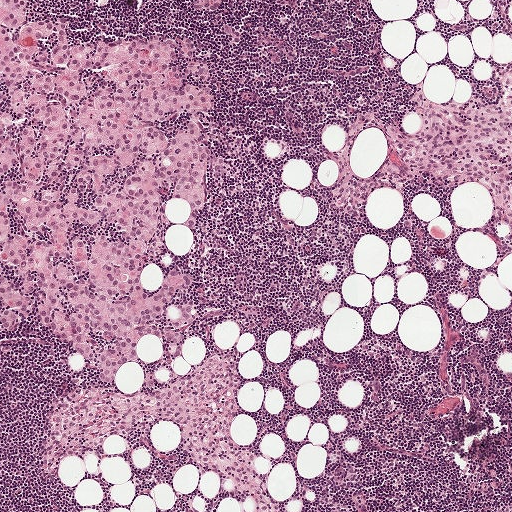
This is a crop of a whole-slide image: an H&E-stained breast-cancer sentinel lymph node section at roughly 5× magnification (the crop spans about 1 mm).
This field holds annotated metastatic tumour.
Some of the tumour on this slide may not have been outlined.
Boundaries of three metastatic tumour regions, simplified and listed clockwise, largest first: region 1: (0, 0), (28, 0), (22, 25), (66, 16), (72, 44), (192, 38), (214, 99), (201, 144), (229, 166), (205, 170), (194, 233), (157, 215), (148, 249), (194, 277), (172, 300), (194, 322), (156, 322), (182, 356), (143, 335), (101, 381), (38, 314), (39, 287), (3, 328); region 2: (193, 0), (221, 0), (221, 5), (214, 11), (201, 11), (190, 7); region 3: (230, 24), (240, 32), (242, 40), (235, 43), (230, 41), (231, 36), (227, 34), (222, 28), (225, 25).
The annotated tumour makes up about 25% of the crop.